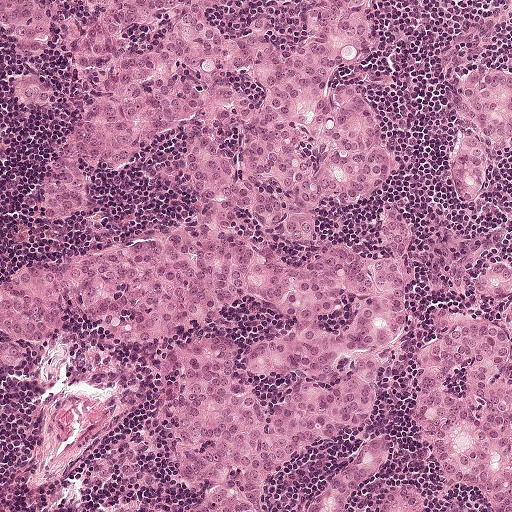
H&E-stained section of a sentinel lymph node (breast cancer), from a whole-slide image, viewed at about 10×: the field is about 0.5 mm across.
Boundaries of six metastatic tumour regions, simplified and listed clockwise, largest first: region 1: (0, 0), (91, 26), (74, 0), (378, 0), (335, 85), (363, 84), (387, 113), (394, 173), (310, 226), (367, 254), (386, 206), (413, 234), (412, 308), (361, 422), (277, 465), (264, 511), (191, 511), (160, 370), (195, 332), (226, 338), (266, 410), (298, 378), (243, 361), (292, 334), (281, 314), (234, 300), (137, 346), (63, 311), (0, 377), (0, 280), (122, 248), (190, 198), (174, 133), (100, 171), (66, 220), (33, 215), (82, 98), (44, 58), (52, 99), (11, 100); region 2: (500, 229), (507, 243), (486, 264), (511, 264), (511, 511), (488, 511), (477, 493), (442, 487), (432, 455), (411, 432), (411, 359), (430, 335), (430, 306), (472, 317), (504, 314), (470, 287), (466, 299), (431, 290), (423, 265), (430, 236); region 3: (459, 56), (472, 56), (510, 69), (511, 143), (481, 162), (488, 168), (486, 179), (479, 197), (473, 205), (469, 205), (458, 199), (447, 178), (454, 115), (449, 114), (444, 102), (445, 72); region 4: (380, 432), (396, 432), (400, 442), (400, 458), (391, 469), (373, 478), (361, 491), (353, 494), (347, 501), (344, 510), (296, 511), (310, 501), (323, 478), (326, 478), (330, 469), (347, 451); region 5: (404, 484), (410, 484), (421, 494), (427, 502), (428, 511), (373, 511), (377, 502), (384, 495), (384, 492); region 6: (504, 0), (511, 0), (511, 15), (510, 14), (508, 8).
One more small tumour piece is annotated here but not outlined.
Tumour covers about 65% of the frame.